H&E-stained section of a sentinel lymph node (breast cancer), from a whole-slide image, viewed at about 5×: the field is about 1 mm across.
Image:
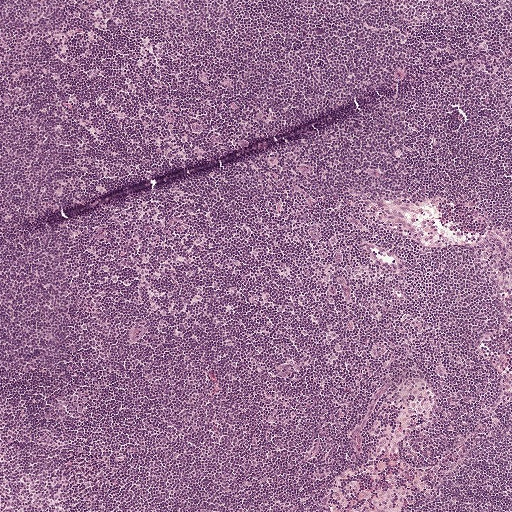
Question:
Is there metastatic carcinoma in this field?
Answer:
No: no metastatic tumour is outlined anywhere in this field.